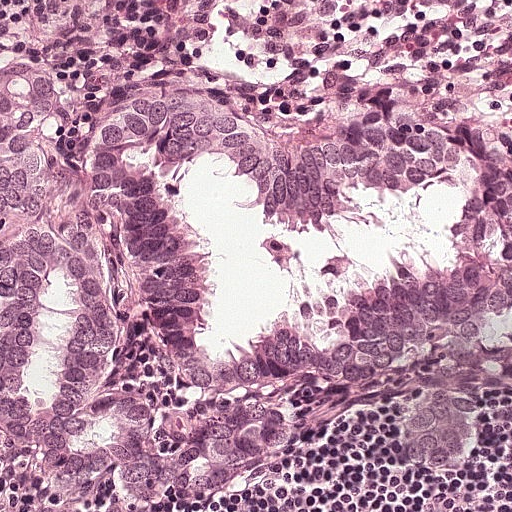
Lymph node section stained with H&E, from a whole-slide image of a breast-cancer sentinel node. Magnification about 20×, about 0.25 mm across the frame.
Metastatic tumour outline, simplified to 21 points and listed clockwise in crop pixels (x, y): (0, 64), (114, 109), (183, 87), (209, 90), (270, 118), (304, 152), (383, 104), (461, 104), (511, 126), (511, 393), (496, 412), (483, 470), (438, 488), (414, 483), (390, 442), (411, 387), (388, 387), (322, 422), (274, 487), (230, 511), (0, 511).
About 75% of the image area is annotated as tumour.